Image:
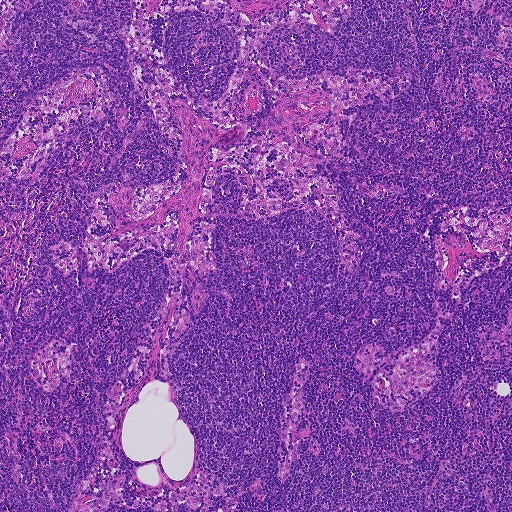
A 0.93-mm field of an H&E-stained sentinel lymph node from a breast-cancer patient (whole-slide image), shown at about 5×.
Question:
Does this lymph node field contain metastatic tumour?
Answer:
No. No metastatic tumour is outlined in this field.

Image:
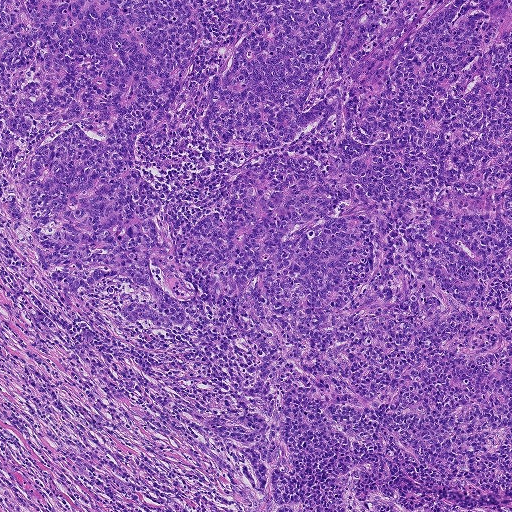
Lymph node section stained with H&E, from a whole-slide image of a breast-cancer sentinel node. Magnification about 5×, about 0.93 mm across the frame.
Question:
Does this lymph node field contain metastatic tumour?
Answer:
Yes.
The outlined metastatic tumour's edge, as a closed clockwise path of 9 points: (0, 0), (511, 0), (511, 511), (224, 511), (225, 473), (208, 443), (115, 394), (52, 304), (1, 166).
The annotated tumour makes up about 85% of the crop.

Image:
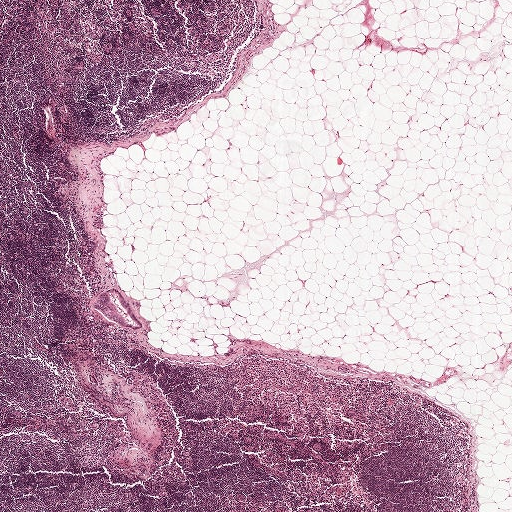
A 2.0-mm field of an H&E-stained sentinel lymph node from a breast-cancer patient (whole-slide image), shown at about 2.5×.
Question:
Does this lymph node field contain metastatic tumour?
Answer:
Yes.
Metastatic tumour outline, simplified to 11 points and listed clockwise in crop pixels (x, y): (114, 288), (114, 293), (110, 296), (114, 310), (118, 316), (118, 322), (110, 322), (107, 317), (92, 307), (94, 301), (104, 292).
Under 5% of this field is tumour.

Image:
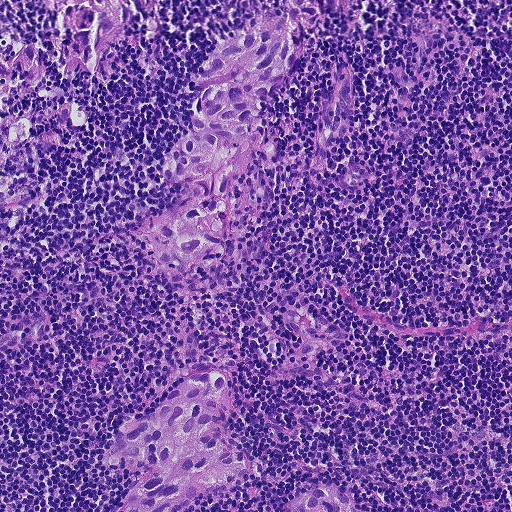
H&E-stained section of a sentinel lymph node (breast cancer), from a whole-slide image, viewed at about 10×: the field is about 0.46 mm across.
Question:
Does this lymph node field contain metastatic tumour?
Answer:
Yes.
Outlines of five tumour regions, largest first (closed clockwise paths, crop pixels): region 1: (281, 0), (361, 0), (349, 36), (308, 42), (298, 77), (275, 102), (280, 146), (269, 172), (271, 199), (235, 286), (195, 297), (160, 278), (150, 252), (131, 231), (170, 206), (186, 184), (163, 182), (158, 169), (170, 145), (192, 128), (186, 106), (195, 96), (182, 88), (214, 45); region 2: (221, 372), (238, 388), (240, 400), (224, 432), (225, 444), (232, 454), (254, 461), (261, 471), (206, 493), (174, 511), (120, 511), (128, 489), (146, 472), (111, 474), (102, 464), (104, 453), (122, 423), (156, 414), (186, 375); region 3: (49, 0), (172, 0), (162, 12), (165, 54), (162, 68), (152, 65), (149, 54), (154, 42), (127, 41), (117, 52), (123, 62), (122, 75), (98, 91), (78, 80), (68, 90), (56, 64), (44, 58), (45, 77), (0, 115), (0, 34), (54, 28); region 4: (338, 67), (350, 70), (354, 106), (347, 132), (337, 138), (334, 150), (322, 158), (315, 149), (320, 112), (320, 89), (325, 86), (332, 90); region 5: (328, 483), (338, 484), (346, 491), (360, 511), (286, 511), (289, 502), (309, 490).
About 20% of this field is tumour.